Question: 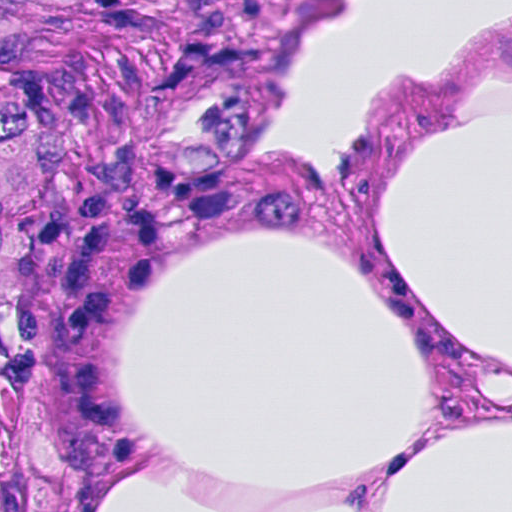
Lymph node section stained with H&E, from a whole-slide image of a breast-cancer sentinel node. Magnification about 40×, about 0.12 mm across the frame.
Estimate the proportion of this field that is metastatic tumour.

Choices:
 (A) about 5% or less
 (B) none: no tumour is outlined
 (C) about 25% to 45%
 (D) about 50% or more
 (E) about 10% to 20%

Answer: (C) about 25% to 45%
The outlined metastatic tumour's edge, as a closed clockwise path of 5 points: (0, 0), (306, 0), (236, 111), (82, 247), (0, 343).
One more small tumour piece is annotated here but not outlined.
About 25% of the field is tumour.